Question: 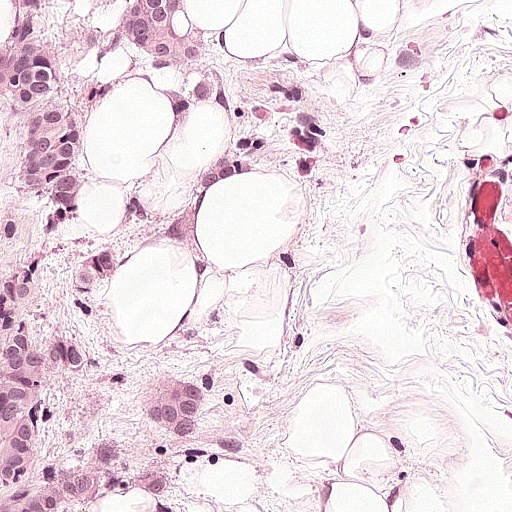
Lymph node section stained with H&E, from a whole-slide image of a breast-cancer sentinel node. Magnification about 20×, about 0.25 mm across the frame.
What fraction of the image area is metastatic tumour?

Choices:
 (A) about 5% or less
 (B) about 50% or more
 (C) about 10% to 20%
 (D) about 25% to 45%
 (E) none: no tumour is outlined

Answer: (D) about 25% to 45%
About 35% of the field is tumour.
Tumour region outline (a closed clockwise path, crop pixels): (0, 0), (201, 0), (225, 72), (228, 110), (178, 129), (82, 122), (86, 185), (201, 179), (202, 242), (171, 268), (123, 266), (114, 278), (119, 340), (154, 359), (208, 360), (223, 390), (210, 455), (178, 494), (147, 510), (0, 511).